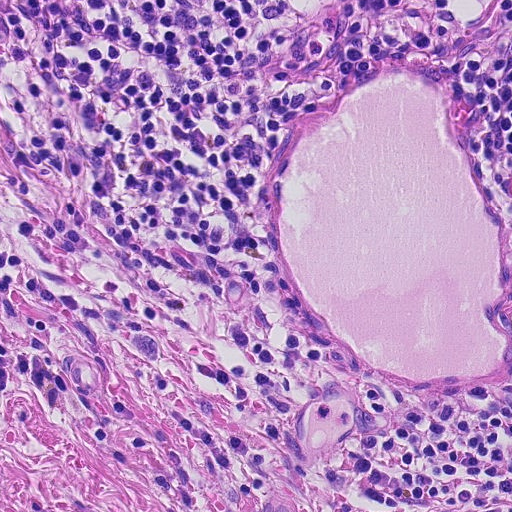
This is a crop of a whole-slide image: an H&E-stained breast-cancer sentinel lymph node section at roughly 20× magnification (the crop spans about 0.23 mm).
Question: Does this lymph node field contain metastatic tumour?
Answer: No: no metastatic tumour is outlined anywhere in this field.